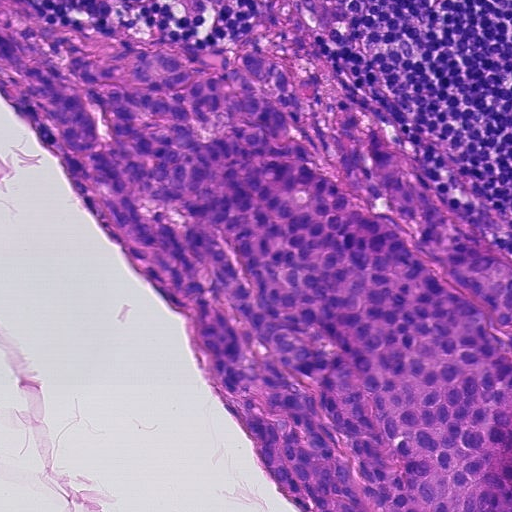
A 0.23-mm field of an H&E-stained sentinel lymph node from a breast-cancer patient (whole-slide image), shown at about 20×.
Metastatic tumour outline, simplified to 12 points and listed clockwise in crop pixels (x, y): (0, 0), (130, 36), (288, 52), (387, 124), (462, 224), (511, 258), (511, 511), (301, 511), (215, 402), (180, 314), (118, 254), (0, 91).
Tumour covers about 60% of the frame.